A 2.0-mm field of an H&E-stained sentinel lymph node from a breast-cancer patient (whole-slide image), shown at about 2.5×.
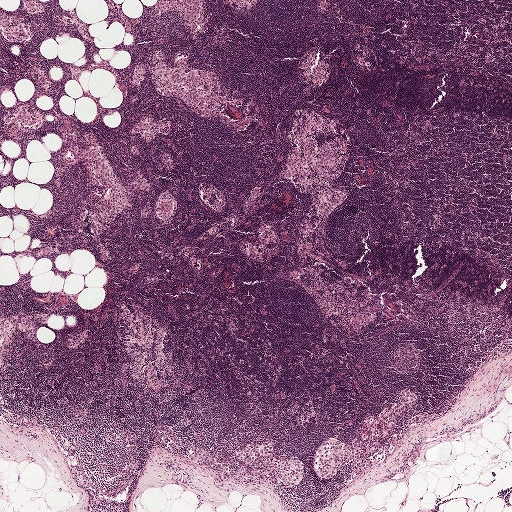
Boundaries of three metastatic tumour regions, simplified and listed clockwise, largest first: region 1: (405, 386), (412, 387), (418, 392), (418, 399), (396, 426), (383, 435), (375, 454), (376, 461), (362, 474), (352, 474), (353, 466), (350, 460), (329, 479), (322, 479), (315, 476), (313, 463), (322, 440), (332, 436), (345, 443), (354, 440), (365, 417), (380, 413), (398, 399); region 2: (252, 440), (263, 440), (275, 444), (278, 457), (294, 456), (303, 461), (303, 475), (296, 487), (289, 488), (283, 486), (278, 488), (273, 488), (265, 472), (250, 485), (245, 486), (241, 483), (238, 476), (237, 453); region 3: (203, 446), (218, 456), (231, 456), (231, 461), (227, 463), (231, 470), (231, 478), (220, 479), (212, 470), (189, 459), (187, 456), (189, 452).
The annotated tumour makes up under 5% of the crop.